Image:
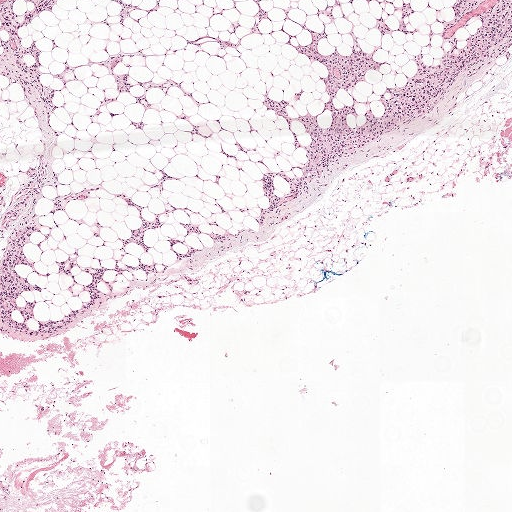
Lymph node section stained with H&E, from a whole-slide image of a breast-cancer sentinel node. Magnification about 2.5×, about 2.0 mm across the frame.
Question:
Show where the tumour is in this image.
Answer:
Boundaries of eight metastatic tumour regions, simplified and listed clockwise, largest first: region 1: (0, 0), (56, 0), (51, 12), (42, 12), (24, 23), (19, 36), (23, 45), (33, 41), (45, 52), (51, 46), (52, 37), (58, 46), (38, 58), (39, 76), (43, 84), (56, 88), (51, 100), (58, 105), (42, 118), (36, 104), (23, 92), (14, 80), (1, 76); region 2: (114, 191), (130, 196), (136, 203), (142, 204), (145, 206), (145, 208), (140, 214), (140, 217), (141, 219), (146, 219), (152, 218), (153, 216), (154, 211), (159, 221), (159, 225), (158, 226), (150, 228), (142, 232), (142, 235), (144, 239), (148, 246), (144, 250), (137, 244), (130, 240), (127, 241), (125, 242), (122, 250), (121, 250), (121, 243), (118, 238), (128, 236), (130, 234), (131, 230), (137, 227), (139, 224), (136, 208), (133, 205), (128, 204), (113, 194); region 3: (389, 0), (400, 5), (402, 2), (410, 0), (409, 5), (413, 10), (404, 16), (404, 23), (406, 26), (409, 28), (417, 28), (416, 32), (412, 35), (404, 36), (401, 30), (398, 30), (390, 34), (385, 33), (384, 36), (380, 36), (373, 26), (376, 19), (379, 16), (383, 16), (387, 26), (397, 27), (397, 19), (399, 17), (400, 13), (399, 11), (390, 7); region 4: (117, 53), (122, 55), (121, 60), (114, 66), (114, 71), (127, 73), (127, 82), (130, 84), (128, 92), (125, 93), (118, 93), (113, 77), (110, 75), (104, 65), (99, 63), (103, 59); region 5: (452, 0), (485, 0), (467, 12), (455, 24), (444, 28), (439, 22), (439, 19), (450, 20), (452, 16); region 6: (188, 221), (191, 223), (196, 224), (200, 229), (203, 231), (215, 231), (220, 233), (223, 237), (223, 241), (222, 241), (209, 237), (201, 232), (195, 232), (186, 236), (184, 242), (176, 241), (173, 242), (173, 250), (178, 254), (183, 254), (187, 251), (187, 246), (188, 246), (197, 248), (198, 249), (196, 251), (192, 251), (186, 254), (182, 258), (179, 258), (170, 249), (168, 240), (168, 238), (175, 239), (180, 238), (184, 236), (185, 230), (180, 223); region 7: (260, 0), (261, 7), (266, 11), (270, 20), (259, 24), (261, 34), (250, 32), (250, 26), (253, 23), (253, 12), (256, 5), (254, 1); region 8: (333, 0), (352, 0), (351, 2), (344, 2), (341, 5), (342, 8), (345, 14), (345, 17), (337, 16), (335, 18), (330, 20), (326, 18), (323, 12), (323, 8), (327, 4), (333, 3).
Two more tumour regions are annotated: one covers about 5% of the frame and lies mostly in its top right; one covers under 5% of the frame and lies mostly in its bottom left.
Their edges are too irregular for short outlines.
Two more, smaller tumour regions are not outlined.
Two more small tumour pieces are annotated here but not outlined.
The annotated tumour makes up about 10% of the crop.